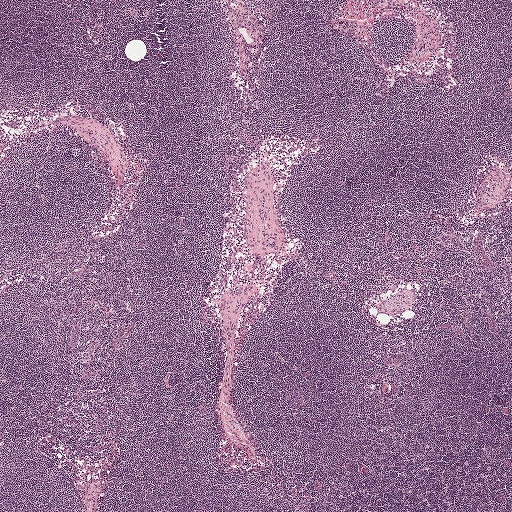
H&E-stained section of a sentinel lymph node (breast cancer), from a whole-slide image, viewed at about 2.5×: the field is about 2.0 mm across.
Question: Does this lymph node field contain metastatic tumour?
Answer: No: no metastatic tumour is outlined anywhere in this field.